Image:
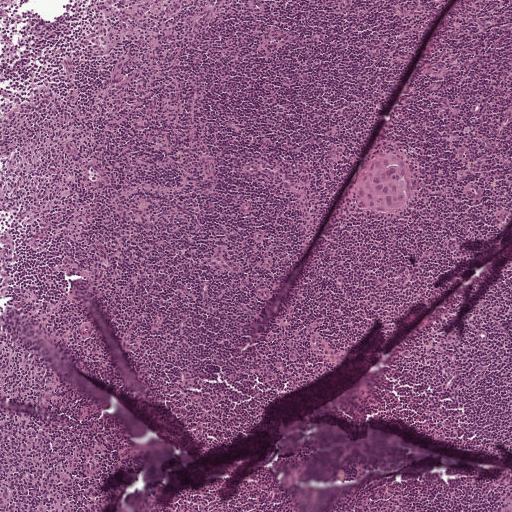
This is a crop of a whole-slide image: an H&E-stained breast-cancer sentinel lymph node section at roughly 5× magnification (the crop spans about 1 mm).
Question:
Trace the edge of each tumour region in this crop, as (x, y) pixel points.
Answer:
The outlined metastatic tumour's edge, as a closed clockwise path of 12 points: (384, 155), (396, 155), (406, 167), (411, 181), (411, 196), (405, 208), (392, 215), (378, 215), (364, 210), (353, 199), (357, 185), (370, 159).
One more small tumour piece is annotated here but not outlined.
Under 5% of this field is tumour.